Question: 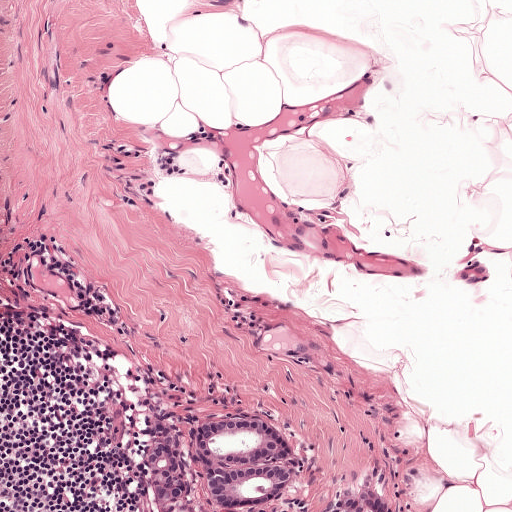
A 0.5-mm field of an H&E-stained sentinel lymph node from a breast-cancer patient (whole-slide image), shown at about 10×.
What fraction of the image area is metastatic tumour?

Choices:
 (A) about 50% or more
 (B) about 10% to 20%
 (C) about 25% to 45%
 (D) none: no tumour is outlined
 (E) about 5% or less

Answer: (E) about 5% or less
About 5% of the field is tumour.
Three metastatic tumour regions, each outlined as a closed clockwise path in crop pixels (x, y), largest first: region 1: (252, 413), (282, 426), (296, 442), (305, 460), (300, 481), (287, 498), (267, 506), (223, 511), (214, 509), (201, 492), (189, 428), (208, 420); region 2: (158, 420), (176, 428), (191, 472), (190, 488), (165, 505), (154, 495), (148, 465), (148, 450); region 3: (372, 489), (381, 494), (387, 511), (344, 511), (333, 507), (336, 500), (352, 497), (362, 490).